Question: 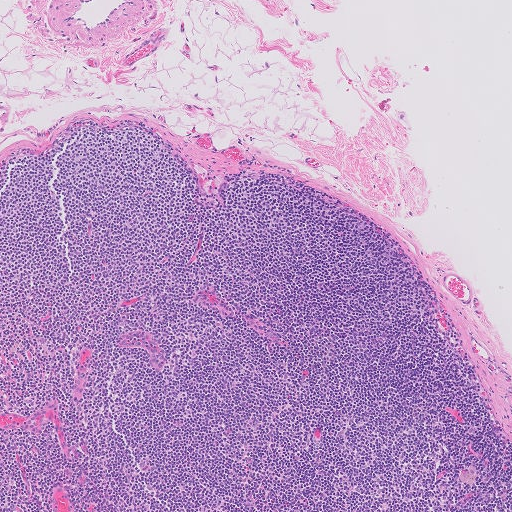
About what magnification does this crop show?

Choices:
 (A) about 10×
 (B) about 20×
 (C) about 40×
 (D) about 2.5×
 (E) about 5×

Answer: (E) about 5×
Lymph node section stained with H&E, from a whole-slide image of a breast-cancer sentinel node. Magnification about 5×, about 1.0 mm across the frame.